A 0.46-mm field of an H&E-stained sentinel lymph node from a breast-cancer patient (whole-slide image), shown at about 10×.
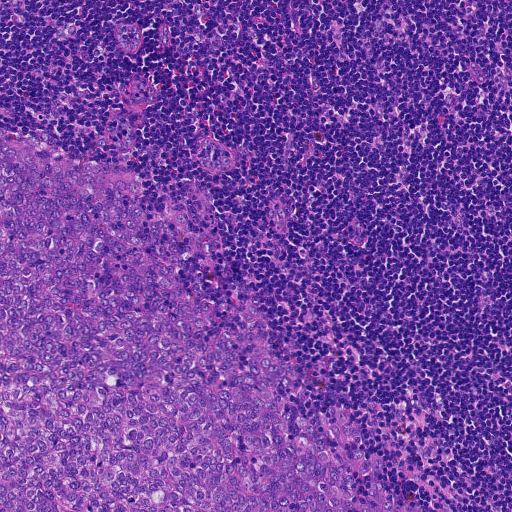
Tumour region outline (a closed clockwise path, crop pixels): (0, 125), (140, 178), (154, 212), (175, 222), (208, 294), (259, 317), (274, 352), (292, 359), (293, 410), (350, 410), (356, 447), (374, 454), (397, 501), (415, 510), (0, 511).
The annotated tumour makes up about 35% of the crop.